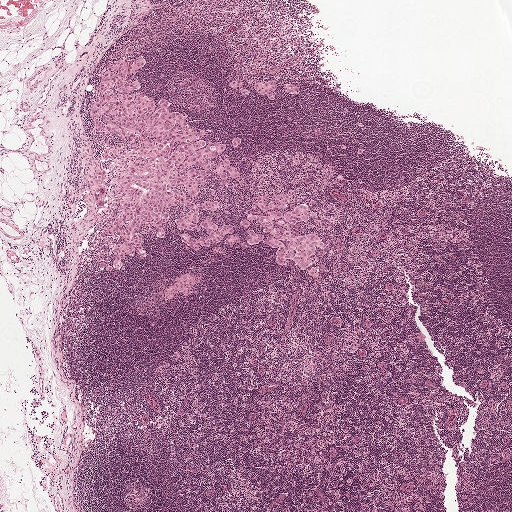
Lymph node section stained with H&E, from a whole-slide image of a breast-cancer sentinel node. Magnification about 2.5×, about 2.0 mm across the frame.
This field holds annotated metastatic tumour.
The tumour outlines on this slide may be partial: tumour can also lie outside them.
Outlines of six tumour regions, largest first (closed clockwise paths, crop pixels): region 1: (131, 47), (147, 60), (136, 92), (153, 98), (154, 111), (166, 98), (208, 144), (227, 146), (219, 160), (230, 159), (240, 179), (226, 183), (209, 171), (222, 207), (200, 217), (232, 223), (234, 232), (192, 250), (182, 235), (208, 232), (177, 225), (188, 210), (179, 204), (167, 238), (146, 233), (143, 259), (134, 251), (126, 269), (103, 270), (94, 258), (111, 242), (101, 235), (116, 217), (131, 150), (97, 132), (90, 116), (105, 78); region 2: (291, 193), (291, 201), (281, 209), (284, 214), (293, 212), (296, 206), (305, 204), (313, 216), (308, 222), (298, 220), (293, 232), (314, 233), (325, 246), (324, 249), (316, 247), (310, 258), (318, 269), (318, 275), (311, 277), (309, 268), (301, 267), (291, 259), (282, 266), (278, 265), (278, 251), (262, 242), (243, 249), (250, 229), (270, 235), (259, 221), (247, 227), (241, 221), (250, 214), (267, 215), (258, 204), (258, 196), (264, 196), (267, 204), (279, 195); region 3: (98, 174), (103, 175), (107, 194), (105, 205), (100, 207), (94, 201), (96, 187), (93, 179), (94, 176); region 4: (272, 81), (276, 83), (277, 85), (277, 89), (274, 92), (274, 99), (272, 100), (269, 100), (265, 96), (259, 94), (254, 89), (254, 85), (255, 84), (259, 82); region 5: (289, 83), (295, 84), (298, 86), (298, 91), (297, 94), (289, 94), (285, 92), (284, 87), (285, 85); region 6: (235, 79), (238, 79), (243, 82), (243, 86), (240, 89), (237, 89), (229, 86), (229, 84), (230, 82), (235, 83), (236, 82), (235, 80).
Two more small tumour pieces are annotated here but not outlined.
The annotated tumour makes up about 10% of the crop.